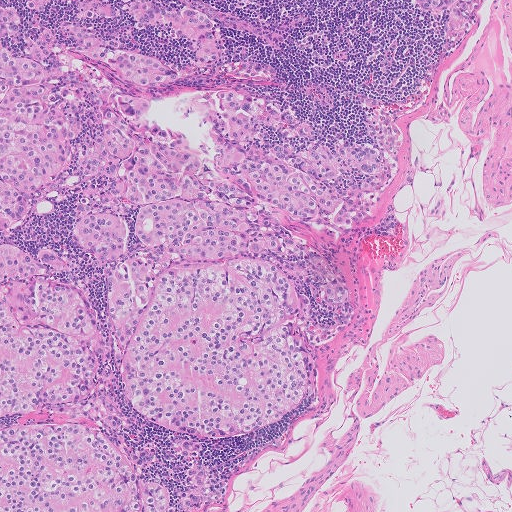
This is a crop of a whole-slide image: an H&E-stained breast-cancer sentinel lymph node section at roughly 5× magnification (the crop spans about 1.0 mm).
Boundaries of four metastatic tumour regions, simplified and listed clockwise, largest first: region 1: (0, 0), (297, 101), (308, 126), (335, 134), (378, 100), (396, 120), (399, 148), (373, 138), (392, 158), (394, 188), (354, 229), (325, 224), (310, 247), (337, 295), (310, 300), (315, 384), (252, 436), (195, 437), (127, 391), (100, 278), (68, 230), (70, 173), (60, 199), (0, 229); region 2: (0, 244), (77, 257), (78, 285), (121, 421), (134, 447), (178, 488), (174, 511), (0, 511); region 3: (30, 0), (69, 0), (75, 5), (73, 0), (166, 0), (221, 27), (232, 55), (206, 64), (179, 56), (133, 23), (51, 16); region 4: (410, 0), (487, 0), (482, 12), (462, 34), (434, 35).
Tumour covers about 55% of the frame.